Lymph node section stained with H&E, from a whole-slide image of a breast-cancer sentinel node. Magnification about 40×, about 0.12 mm across the frame.
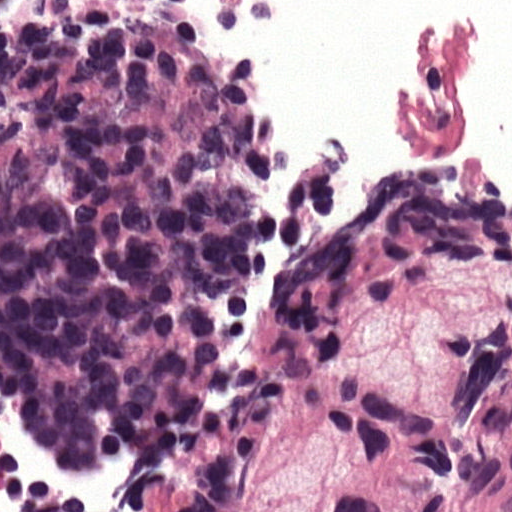
One metastatic tumour region; its boundary, reduced to 6 corners and listed clockwise: (443, 167), (511, 244), (511, 511), (192, 511), (228, 368), (320, 248).
Tumour covers about 30% of the frame.